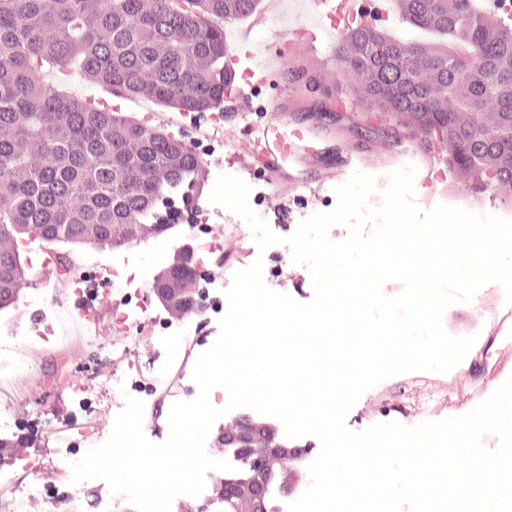
This is a crop of a whole-slide image: an H&E-stained breast-cancer sentinel lymph node section at roughly 20× magnification (the crop spans about 0.25 mm).
The outlined metastatic tumour's edge, as a closed clockwise path of 20 points: (0, 0), (511, 0), (511, 218), (398, 204), (410, 173), (345, 176), (285, 239), (315, 304), (252, 268), (172, 440), (149, 446), (140, 404), (72, 478), (158, 510), (174, 486), (198, 496), (222, 404), (330, 444), (282, 511), (0, 511).
About 70% of this field is tumour.